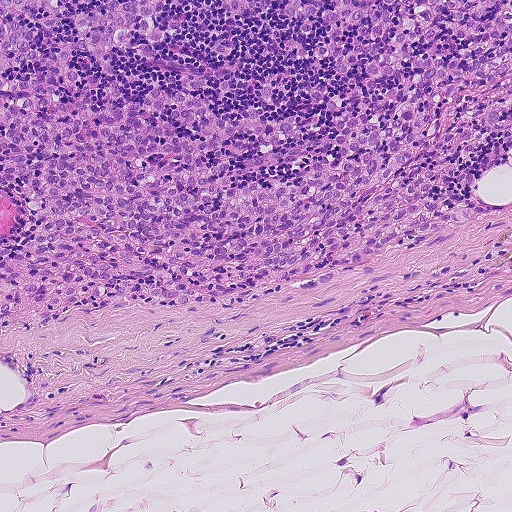
Lymph node section stained with H&E, from a whole-slide image of a breast-cancer sentinel node. Magnification about 10×, about 0.46 mm across the frame.
Metastatic tumour is annotated in this field.
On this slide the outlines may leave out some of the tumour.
The outlined metastatic tumour's edge, as a closed clockwise path of 8 points: (0, 0), (511, 0), (511, 153), (478, 184), (482, 202), (503, 208), (312, 291), (0, 324).
About 55% of the image area is annotated as tumour.